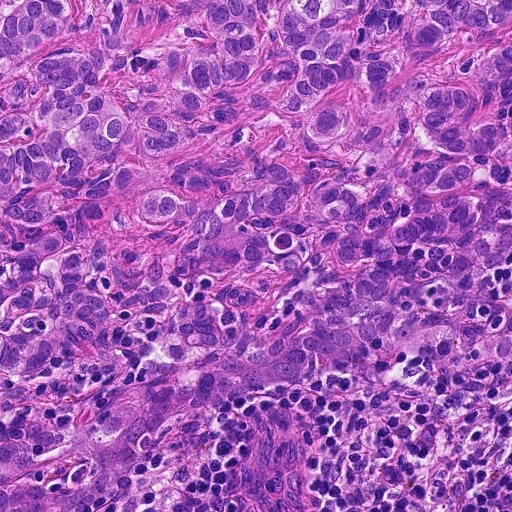
Lymph node section stained with H&E, from a whole-slide image of a breast-cancer sentinel node. Magnification about 20×, about 0.23 mm across the frame.
This field holds annotated metastatic tumour.
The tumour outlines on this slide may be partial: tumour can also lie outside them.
The outlined metastatic tumour's edge, as a closed clockwise path of 8 points: (0, 0), (511, 0), (511, 364), (457, 370), (401, 358), (190, 406), (95, 511), (0, 511).
The annotated tumour makes up about 80% of the crop.